Lymph node section stained with H&E, from a whole-slide image of a breast-cancer sentinel node. Magnification about 10×, about 0.5 mm across the frame.
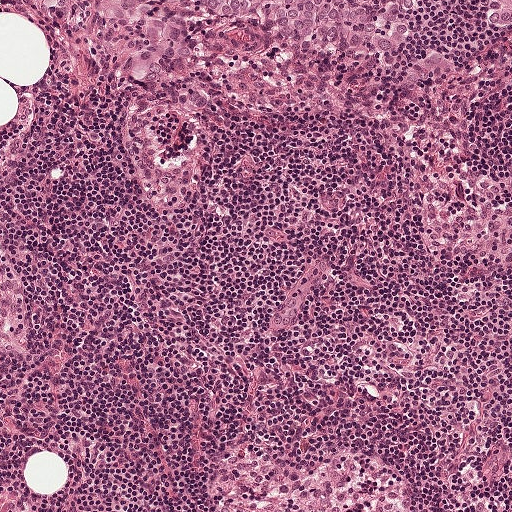
Three metastatic tumour regions, each outlined as a closed clockwise path in crop pixels (x, y), largest first: region 1: (448, 0), (423, 37), (383, 59), (293, 46), (243, 12), (210, 16), (203, 22), (198, 48), (210, 98), (202, 110), (185, 111), (164, 106), (152, 98), (148, 84), (119, 75), (104, 36), (66, 34), (26, 1); region 2: (476, 0), (511, 0), (511, 32), (497, 32), (487, 29), (474, 14); region 3: (440, 53), (441, 64), (411, 90), (401, 89), (398, 80), (404, 70), (412, 63), (429, 54).
About 10% of the image area is annotated as tumour.